H&E-stained section of a sentinel lymph node (breast cancer), from a whole-slide image, viewed at about 40×: the field is about 0.12 mm across.
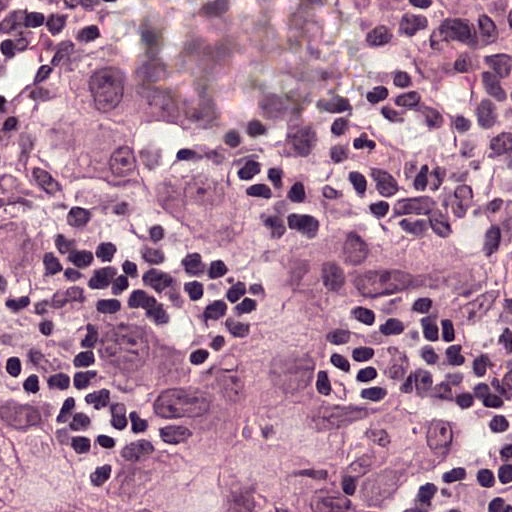
Metastatic tumour outline, simplified to 22 points and listed clockwise in crop pixels (x, y): (235, 47), (259, 89), (251, 139), (272, 197), (298, 208), (380, 205), (459, 226), (511, 258), (511, 294), (493, 303), (464, 305), (420, 287), (367, 300), (383, 371), (480, 379), (496, 397), (496, 442), (417, 510), (0, 511), (0, 124), (33, 124), (98, 50).
About 65% of this field is tumour.